Question: 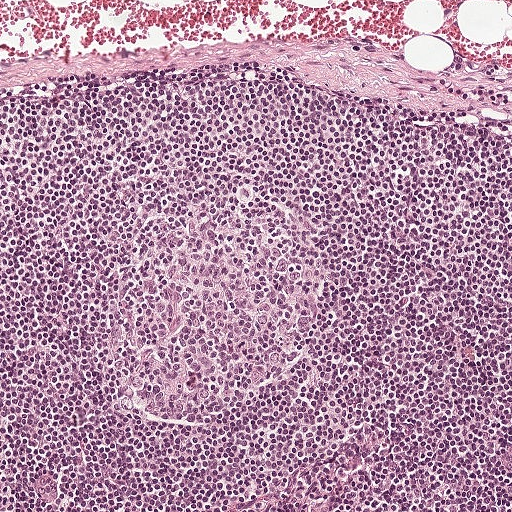
Lymph node section stained with H&E, from a whole-slide image of a breast-cancer sentinel node. Magnification about 10×, about 0.5 mm across the frame.
Estimate the proportion of this field that is metastatic tumour.

Choices:
 (A) about 5% or less
 (B) about 25% to 45%
 (C) about 50% or more
 (D) none: no tumour is outlined
 (E) about 10% to 20%

Answer: (D) none: no tumour is outlined
No metastatic tumour is outlined in this field.